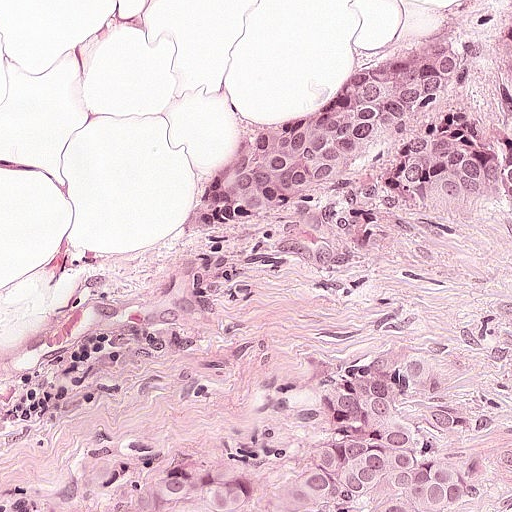
Lymph node section stained with H&E, from a whole-slide image of a breast-cancer sentinel node. Magnification about 20×, about 0.25 mm across the frame.
Boundaries of two metastatic tumour regions, simplified and listed clockwise, largest first: region 1: (511, 0), (511, 238), (330, 305), (222, 292), (204, 254), (214, 170), (402, 52), (454, 2); region 2: (511, 295), (511, 511), (140, 511), (254, 426), (364, 372), (398, 370), (459, 347), (500, 316).
The annotated tumour makes up about 40% of the crop.